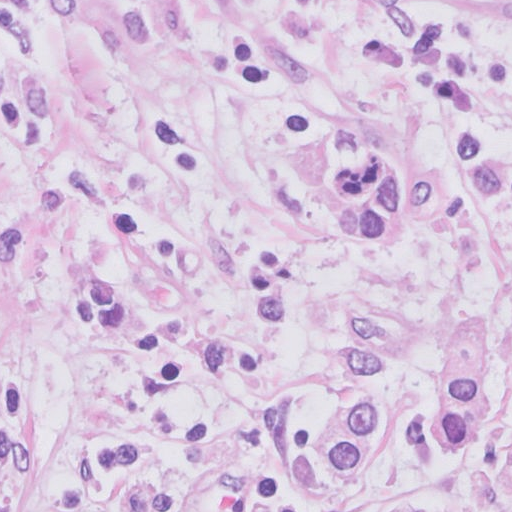
This is a crop of a whole-slide image: an H&E-stained breast-cancer sentinel lymph node section at roughly 40× magnification (the crop spans about 0.13 mm).
Question: Show where the tumour is in this image.
Answer: Outlines of two tumour regions, largest first (closed clockwise paths, crop pixels): region 1: (511, 290), (511, 511), (297, 511), (249, 495), (241, 427), (292, 370), (355, 324), (425, 299); region 2: (366, 134), (431, 156), (439, 205), (410, 256), (348, 254), (302, 188), (342, 135).
Tumour covers about 25% of the frame.